Question: 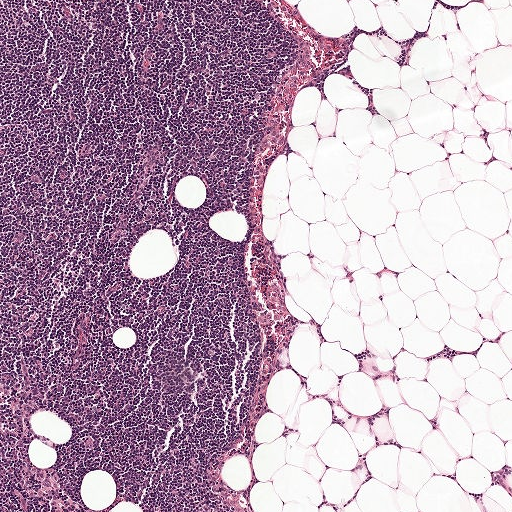
About what magnification does this crop show?

Choices:
 (A) about 2.5×
 (B) about 40×
 (C) about 10×
 (D) about 5×
 (E) about 20×

Answer: (D) about 5×
H&E-stained section of a sentinel lymph node (breast cancer), from a whole-slide image, viewed at about 5×: the field is about 1 mm across.